A 1-mm field of an H&E-stained sentinel lymph node from a breast-cancer patient (whole-slide image), shown at about 5×.
Image:
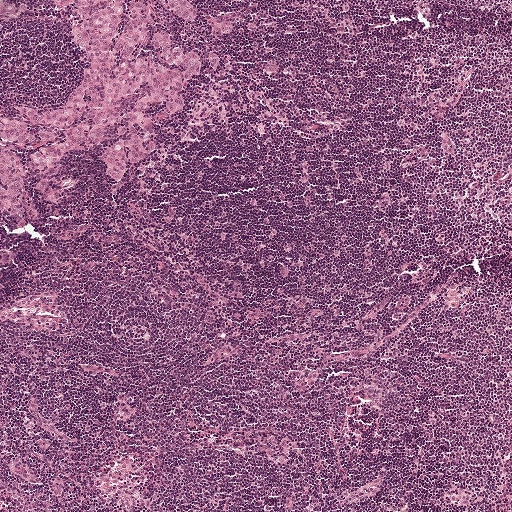
Question:
Is any metastatic breast cancer visible in this crop?
Answer:
Yes.
Boundaries of three metastatic tumour regions, simplified and listed clockwise, largest first: region 1: (53, 1), (140, 3), (195, 53), (200, 72), (174, 118), (150, 112), (155, 142), (117, 180), (99, 162), (109, 138), (70, 150), (57, 161), (63, 197), (49, 202), (19, 148), (30, 207), (11, 217), (0, 211), (0, 110), (13, 119), (17, 107), (54, 111), (83, 78), (81, 53); region 2: (184, 0), (189, 2), (194, 8), (195, 19), (188, 23), (178, 21), (164, 9), (166, 1); region 3: (0, 0), (8, 0), (14, 3), (19, 11), (18, 18), (1, 19).
Tumour covers about 10% of the frame.